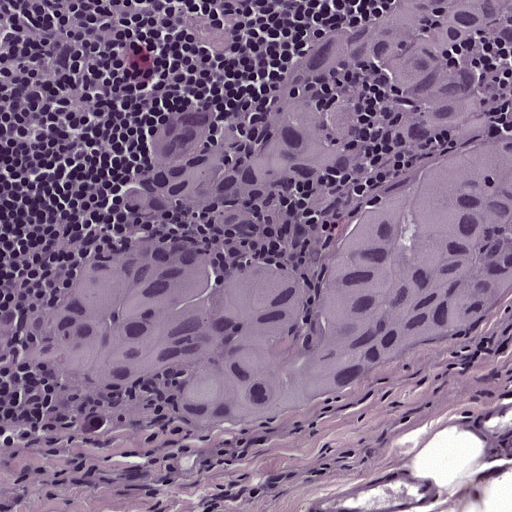
A 0.25-mm field of an H&E-stained sentinel lymph node from a breast-cancer patient (whole-slide image), shown at about 20×.
One metastatic tumour region; its boundary, reduced to 19 corners and listed clockwise: (511, 0), (511, 321), (384, 393), (248, 424), (202, 425), (161, 406), (161, 377), (114, 403), (0, 377), (0, 305), (44, 298), (106, 229), (114, 184), (166, 106), (212, 106), (212, 143), (250, 138), (296, 58), (370, 4).
About 55% of the image area is annotated as tumour.